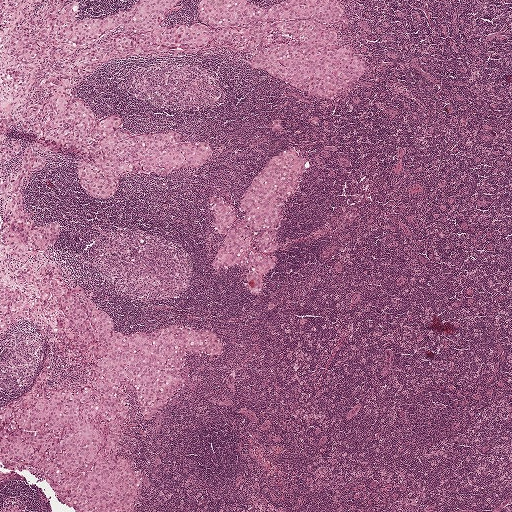
H&E-stained section of a sentinel lymph node (breast cancer), from a whole-slide image, viewed at about 2.5×: the field is about 2.0 mm across.
Outlines of the eight largest metastatic tumour regions, each a closed clockwise path in crop pixels (x, y), largest first: region 1: (12, 266), (59, 267), (59, 279), (107, 312), (112, 332), (175, 323), (224, 339), (220, 353), (184, 356), (182, 385), (152, 418), (128, 386), (120, 450), (143, 475), (135, 511), (78, 511), (44, 476), (0, 455), (0, 438), (22, 434), (0, 425), (2, 402), (44, 363), (46, 371), (44, 386), (82, 385), (89, 372), (86, 356), (62, 343), (56, 317), (72, 333), (57, 306), (0, 330), (0, 286), (25, 291), (24, 305), (38, 287); region 2: (199, 0), (248, 0), (270, 8), (284, 0), (340, 0), (346, 17), (340, 23), (326, 26), (338, 40), (353, 48), (366, 71), (345, 93), (324, 96), (252, 65), (248, 60), (252, 52), (226, 43), (117, 50), (116, 33), (146, 33), (159, 25), (200, 20); region 3: (59, 72), (72, 80), (71, 92), (90, 104), (96, 120), (111, 112), (123, 128), (175, 129), (178, 140), (198, 139), (213, 151), (195, 166), (122, 174), (114, 193), (95, 196), (78, 181), (71, 147), (37, 150), (39, 129), (24, 128), (20, 108), (49, 95), (39, 81); region 4: (295, 148), (304, 156), (305, 173), (284, 201), (274, 251), (277, 267), (262, 275), (262, 293), (251, 295), (244, 281), (247, 269), (212, 266), (215, 246), (226, 237), (214, 228), (207, 202), (211, 194), (222, 196), (240, 219), (246, 212), (240, 208), (242, 192), (266, 160); region 5: (77, 0), (75, 17), (88, 19), (116, 12), (135, 0), (180, 0), (174, 8), (166, 10), (163, 20), (146, 30), (129, 29), (123, 23), (93, 43), (75, 45), (53, 40), (47, 29), (47, 24), (55, 10), (68, 1); region 6: (29, 143), (35, 152), (46, 161), (27, 173), (22, 183), (24, 211), (37, 224), (58, 220), (61, 226), (56, 244), (48, 249), (16, 251), (4, 246), (1, 232), (29, 234), (21, 226), (2, 216), (6, 203), (0, 200), (0, 176), (6, 179), (21, 165), (23, 147); region 7: (27, 25), (30, 30), (30, 36), (43, 42), (42, 52), (36, 54), (32, 59), (24, 61), (15, 59), (13, 55), (8, 52), (6, 49), (9, 37), (18, 33), (21, 28); region 8: (106, 41), (111, 43), (111, 48), (108, 54), (89, 61), (93, 63), (95, 67), (84, 75), (75, 75), (71, 73), (72, 64), (86, 61), (80, 61), (78, 58), (93, 46).
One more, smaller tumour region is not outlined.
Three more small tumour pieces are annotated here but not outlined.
About 25% of the image area is annotated as tumour.